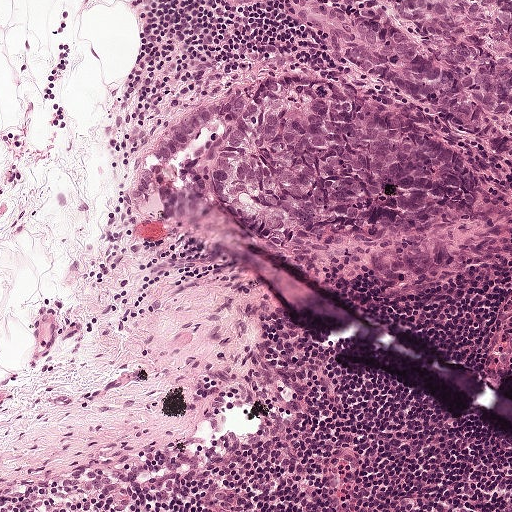
This is a crop of a whole-slide image: an H&E-stained breast-cancer sentinel lymph node section at roughly 10× magnification (the crop spans about 0.5 mm).
Boundaries of two metastatic tumour regions, simplified and listed clockwise, largest first: region 1: (291, 71), (344, 89), (457, 152), (476, 179), (469, 210), (394, 240), (326, 244), (250, 267), (164, 235), (138, 168), (177, 116), (249, 78); region 2: (227, 0), (468, 0), (491, 16), (489, 0), (511, 0), (511, 126), (507, 131), (511, 150), (487, 155), (419, 105), (327, 58), (284, 16), (243, 10).
About 25% of this field is tumour.